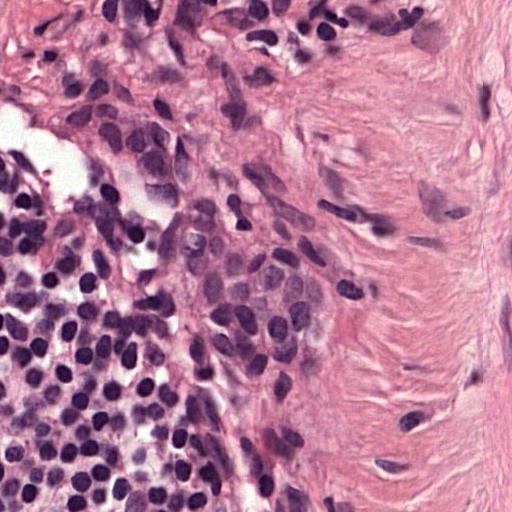
Lymph node section stained with H&E, from a whole-slide image of a breast-cancer sentinel node. Magnification about 40×, about 0.12 mm across the frame.
The outlined metastatic tumour's edge, as a closed clockwise path of 11 points: (61, 67), (102, 71), (254, 200), (320, 273), (337, 319), (337, 367), (291, 384), (243, 372), (201, 348), (122, 168), (51, 101).
About 15% of the image area is annotated as tumour.